H&E-stained section of a sentinel lymph node (breast cancer), from a whole-slide image, viewed at about 20×: the field is about 0.23 mm across.
Image:
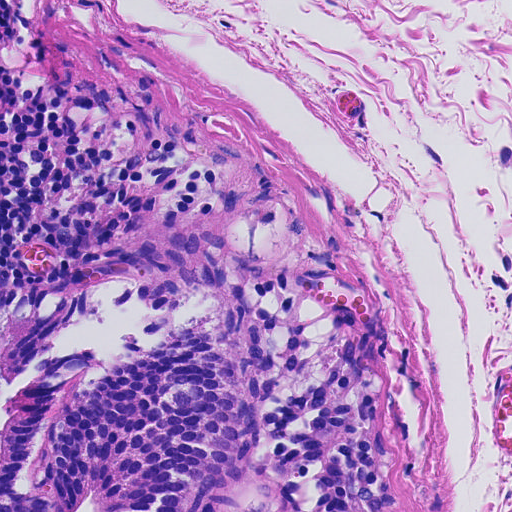
Question:
Trace the edge of each tumour region in this crop, as (x, y) pixel points.
Answer:
Metastatic tumour outline, simplified to 13 points and listed clockwise in crop pixels (x, y): (242, 180), (252, 200), (230, 222), (228, 248), (271, 362), (270, 473), (289, 506), (0, 511), (0, 295), (42, 288), (146, 233), (184, 226), (220, 185).
Tumour covers about 25% of the frame.